Question: 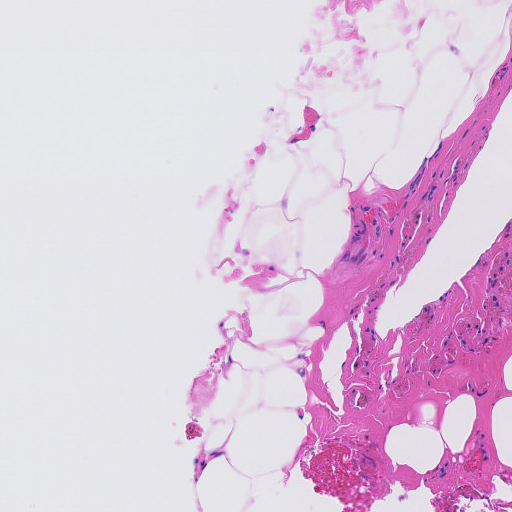
Which magnification is this H&E lymph node field most likely shown at?

Choices:
 (A) about 2.5×
 (B) about 5×
 (C) about 10×
 (D) about 20×
 (E) about 40×

Answer: (C) about 10×
Lymph node section stained with H&E, from a whole-slide image of a breast-cancer sentinel node. Magnification about 10×, about 0.46 mm across the frame.